Question: 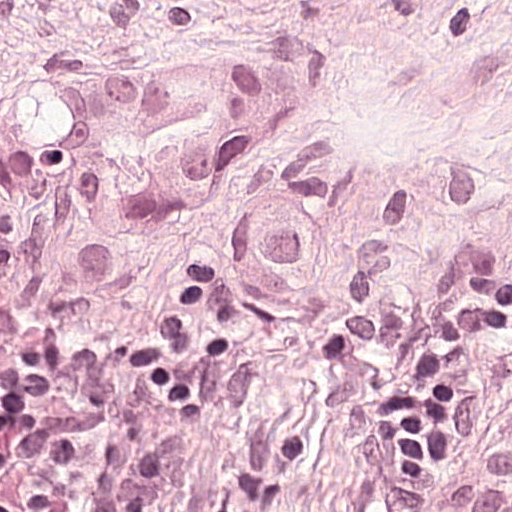
About what magnification does this crop show?

Choices:
 (A) about 20×
 (B) about 40×
 (C) about 2.5×
 (D) about 5×
 (E) about 10×

Answer: (B) about 40×
This is a crop of a whole-slide image: an H&E-stained breast-cancer sentinel lymph node section at roughly 40× magnification (the crop spans about 0.12 mm).
Outlines of two tumour regions, largest first (closed clockwise paths, crop pixels): region 1: (232, 23), (289, 38), (305, 54), (305, 134), (260, 164), (201, 264), (164, 300), (116, 324), (55, 324), (28, 314), (14, 266), (32, 218), (23, 127), (32, 79), (42, 61), (96, 50), (180, 73); region 2: (510, 229), (511, 229), (511, 302), (501, 303), (497, 302), (494, 297), (488, 295), (488, 286), (490, 284), (490, 272), (503, 243), (508, 238).
The annotated tumour makes up about 25% of the crop.